Lymph node section stained with H&E, from a whole-slide image of a breast-cancer sentinel node. Magnification about 10×, about 0.46 mm across the frame.
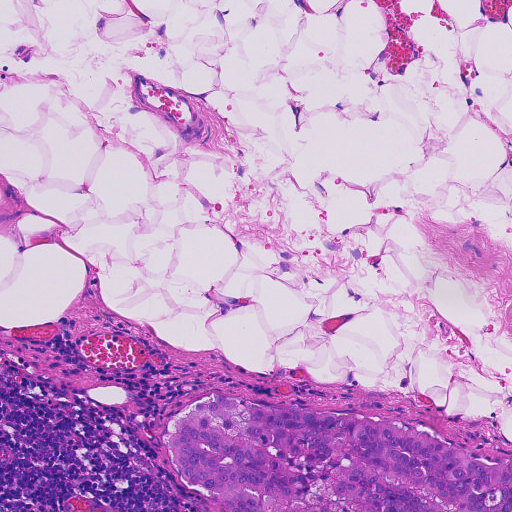
Tumour region outline (a closed clockwise path, crop pixels): (215, 391), (396, 424), (482, 463), (506, 463), (511, 511), (219, 511), (179, 474), (164, 426).
About 10% of this field is tumour.